Lymph node section stained with H&E, from a whole-slide image of a breast-cancer sentinel node. Magnification about 20×, about 0.23 mm across the frame.
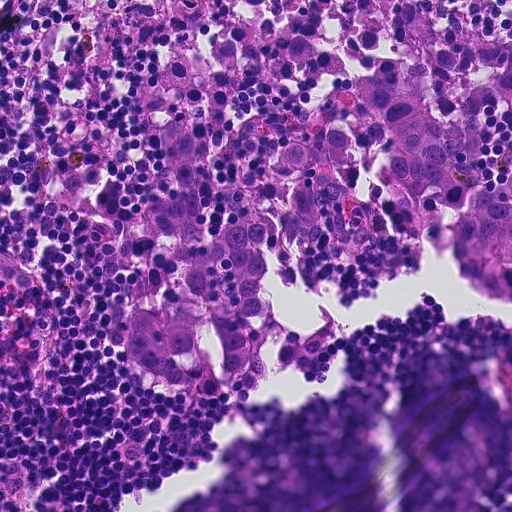
Question: Describe where the metastatic carcinoma lies in this crop.
Answer: One metastatic tumour region; its boundary, reduced to 20 corners and listed clockwise: (390, 12), (449, 48), (511, 38), (511, 304), (434, 242), (264, 246), (284, 325), (331, 329), (311, 375), (217, 396), (144, 374), (122, 330), (168, 168), (156, 120), (196, 138), (210, 238), (314, 104), (280, 47), (378, 30), (398, 47).
About 30% of this field is tumour.